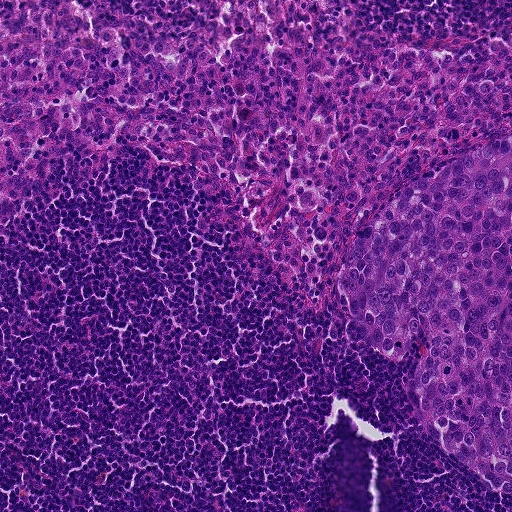
Lymph node section stained with H&E, from a whole-slide image of a breast-cancer sentinel node. Magnification about 10×, about 0.46 mm across the frame.
The outlined metastatic tumour's edge, as a closed clockwise path of 12 points: (511, 135), (511, 493), (492, 490), (448, 456), (418, 412), (413, 376), (421, 335), (398, 362), (356, 327), (341, 274), (354, 239), (422, 178).
About 15% of this field is tumour.